Lymph node section stained with H&E, from a whole-slide image of a breast-cancer sentinel node. Magnification about 2.5×, about 2.0 mm across the frame.
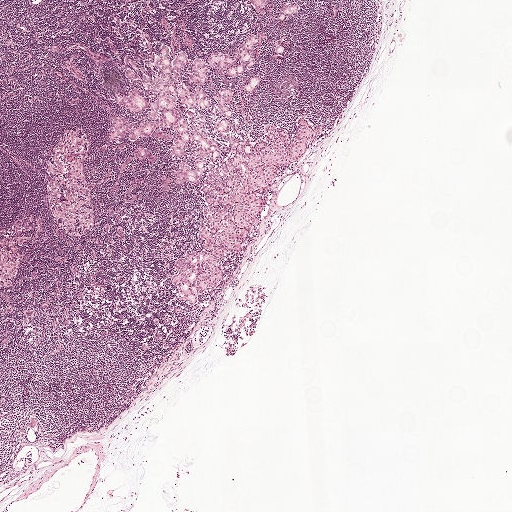
Outlines of four tumour regions, largest first (closed clockwise paths, crop pixels): region 1: (254, 36), (258, 64), (230, 86), (229, 136), (248, 144), (273, 124), (289, 141), (298, 121), (324, 126), (254, 192), (242, 253), (222, 259), (222, 282), (195, 304), (179, 300), (174, 264), (205, 246), (207, 204), (169, 173), (193, 150), (188, 149), (181, 159), (172, 158), (170, 129), (108, 138), (113, 118), (147, 115), (120, 99), (154, 98), (122, 68), (153, 80), (160, 48), (186, 50), (182, 83), (199, 56), (210, 93), (225, 79), (206, 55), (233, 56); region 2: (256, 74), (262, 78), (262, 82), (254, 92), (251, 93), (245, 92), (240, 89), (252, 75); region 3: (290, 2), (300, 5), (301, 8), (298, 12), (295, 14), (288, 14), (283, 20), (278, 17), (280, 7); region 4: (248, 0), (268, 0), (263, 15), (262, 15), (257, 14), (255, 10), (248, 3).
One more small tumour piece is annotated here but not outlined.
About 10% of this field is tumour.